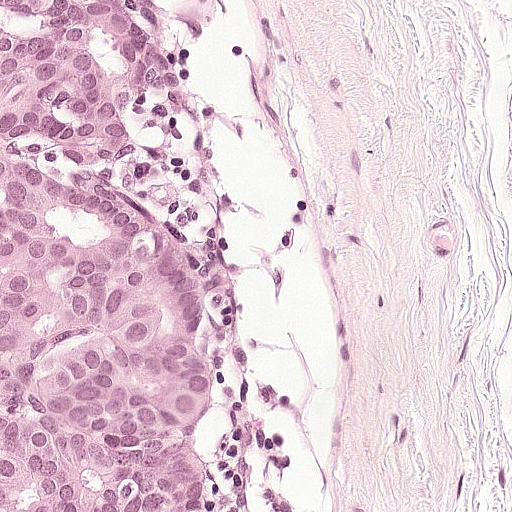
Lymph node section stained with H&E, from a whole-slide image of a breast-cancer sentinel node. Magnification about 20×, about 0.25 mm across the frame.
One metastatic tumour region; its boundary, reduced to 17 corners and listed clockwise: (0, 0), (152, 0), (190, 75), (193, 88), (156, 104), (148, 131), (132, 136), (145, 172), (122, 181), (134, 211), (178, 243), (222, 337), (222, 388), (202, 444), (214, 493), (207, 510), (0, 511).
About 35% of this field is tumour.